Question: 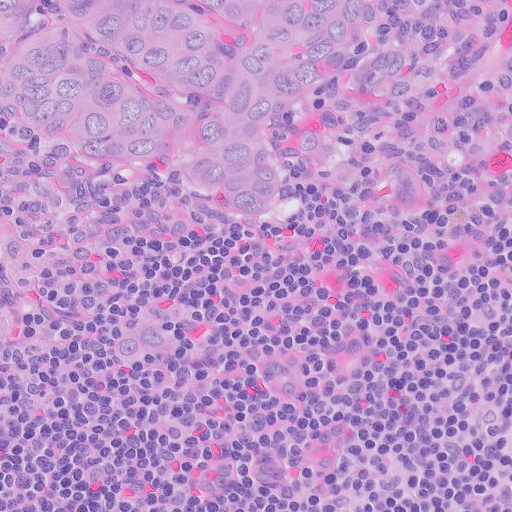
Which magnification is this H&E lymph node field most likely shown at?

Choices:
 (A) about 5×
 (B) about 40×
 (C) about 10×
 (D) about 2.5×
 (E) about 20×

Answer: (E) about 20×
A 0.26-mm field of an H&E-stained sentinel lymph node from a breast-cancer patient (whole-slide image), shown at about 20×.
The outlined metastatic tumour's edge, as a closed clockwise path of 6 points: (0, 0), (378, 0), (275, 276), (210, 340), (171, 360), (0, 358).
Tumour covers about 40% of the frame.